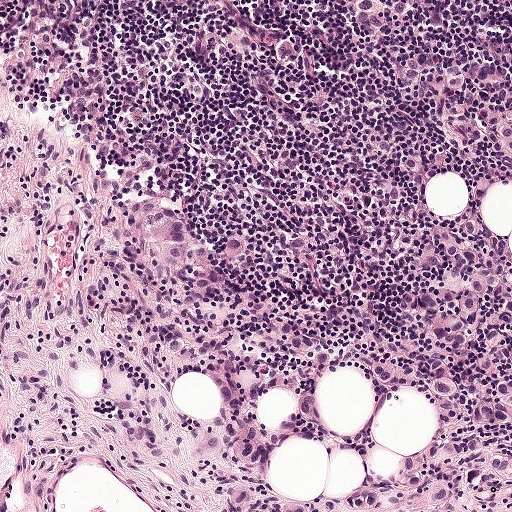
This is a crop of a whole-slide image: an H&E-stained breast-cancer sentinel lymph node section at roughly 10× magnification (the crop spans about 0.5 mm).
Tumour region outline (a closed clockwise path, crop pixels): (348, 0), (427, 1), (510, 64), (511, 511), (339, 511), (334, 482), (360, 456), (361, 418), (338, 361), (314, 374), (324, 379), (314, 447), (285, 456), (273, 491), (246, 487), (176, 315), (78, 156), (80, 83), (144, 126), (228, 257), (301, 281), (358, 281), (415, 239), (418, 190).
Tumour covers about 40% of the frame.